Image:
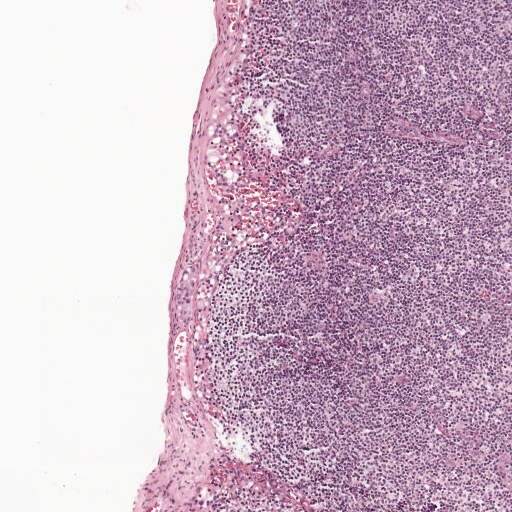
Lymph node section stained with H&E, from a whole-slide image of a breast-cancer sentinel node. Magnification about 5×, about 1 mm across the frame.
Question:
Describe where the metastatic carcinoma lies in this crop.
Answer:
Metastatic tumour outline, simplified to 9 points and listed clockwise in crop pixels (x, y): (191, 264), (196, 270), (198, 295), (192, 320), (185, 327), (178, 322), (175, 310), (177, 285), (182, 273).
Under 5% of this field is tumour.

Image:
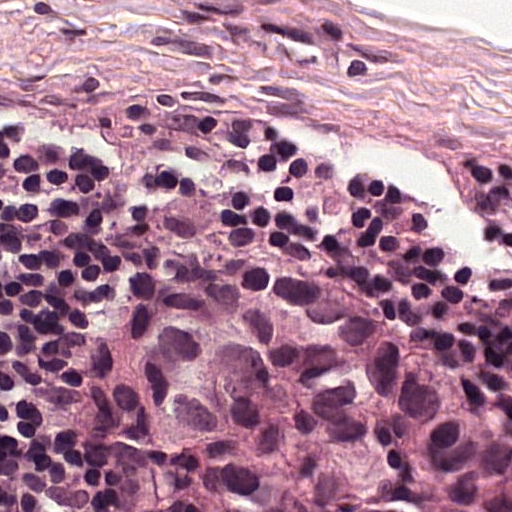
H&E-stained section of a sentinel lymph node (breast cancer), from a whole-slide image, viewed at about 40×: the field is about 0.12 mm across.
Question:
Describe where the metastatic carcinoma lies in this crop.
Answer:
Metastatic tumour outline, simplified to 10 points and listed clockwise in crop pixels (x, y): (260, 241), (313, 246), (437, 315), (510, 391), (511, 511), (294, 511), (160, 399), (142, 341), (150, 294), (173, 262).
The annotated tumour makes up about 30% of the crop.

Image:
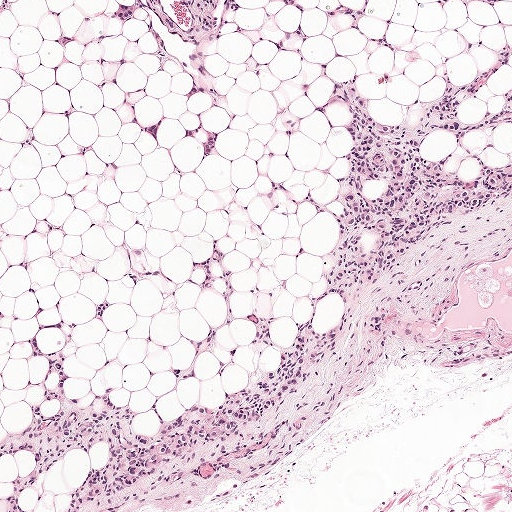
A 1-mm field of an H&E-stained sentinel lymph node from a breast-cancer patient (whole-slide image), shown at about 5×.
Question:
Describe where the metastatic carcinoma lies in this crop.
Answer:
Outlines of five tumour regions, largest first (closed clockwise paths, crop pixels): region 1: (511, 37), (511, 188), (343, 313), (336, 351), (273, 417), (93, 510), (2, 511), (0, 493), (34, 470), (26, 452), (0, 459), (42, 388), (27, 329), (66, 320), (67, 393), (112, 383), (139, 431), (155, 393), (166, 416), (218, 405), (279, 344), (250, 348), (237, 322), (171, 386), (221, 313), (188, 267), (218, 240), (238, 313), (279, 340), (315, 308), (347, 118), (334, 81), (399, 122); region 2: (197, 124), (217, 129), (217, 134), (213, 150), (206, 155), (202, 154), (200, 150), (201, 139), (204, 132), (198, 131), (192, 138), (182, 135), (183, 132), (187, 127), (194, 128); region 3: (131, 0), (139, 3), (135, 12), (135, 20), (128, 20), (110, 13), (112, 5); region 4: (163, 114), (166, 114), (166, 117), (160, 133), (159, 137), (159, 144), (139, 127), (140, 126), (148, 124), (154, 118); region 5: (482, 0), (511, 0), (511, 7), (506, 2), (503, 2), (493, 8), (488, 8), (486, 7).
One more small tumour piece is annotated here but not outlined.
Tumour covers about 25% of the frame.

Image:
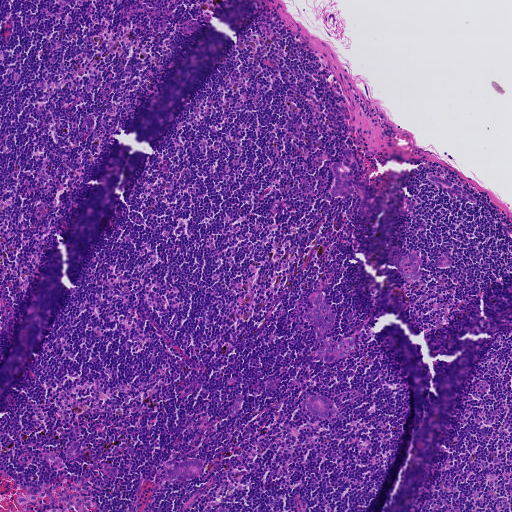
A 0.93-mm field of an H&E-stained sentinel lymph node from a breast-cancer patient (whole-slide image), shown at about 5×.
Question:
Describe where the metastatic carcinoma lies in this crop.
Answer:
The eight largest tumour regions' boundaries, simplified and listed clockwise, largest first: region 1: (319, 292), (324, 292), (336, 315), (335, 320), (325, 337), (334, 340), (335, 345), (352, 335), (355, 340), (355, 350), (333, 362), (318, 361), (315, 352), (327, 342), (322, 339), (318, 341), (312, 327), (304, 320), (303, 314), (311, 308), (314, 304), (312, 299); region 2: (347, 149), (352, 150), (355, 154), (360, 175), (370, 186), (371, 196), (369, 206), (371, 210), (370, 215), (366, 216), (360, 215), (358, 211), (360, 196), (357, 192), (348, 196), (333, 197), (330, 193), (334, 179), (330, 164), (343, 158), (343, 152); region 3: (199, 459), (204, 462), (203, 472), (190, 480), (168, 482), (162, 472), (164, 462), (169, 460), (179, 462); region 4: (417, 249), (422, 252), (423, 256), (419, 280), (415, 283), (405, 282), (400, 274), (395, 260); region 5: (317, 394), (327, 397), (338, 407), (338, 412), (335, 416), (324, 418), (309, 413), (303, 406), (304, 400); region 6: (432, 174), (447, 179), (470, 192), (476, 200), (473, 201), (452, 197), (436, 187), (427, 176); region 7: (404, 196), (413, 199), (416, 203), (413, 212), (404, 215), (399, 215), (397, 207); region 8: (78, 441), (78, 446), (77, 451), (73, 453), (74, 458), (72, 458), (67, 458), (65, 453), (67, 448), (70, 444), (74, 442).
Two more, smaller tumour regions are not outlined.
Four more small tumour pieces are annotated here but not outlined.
Tumour covers about 5% of the frame.